Image:
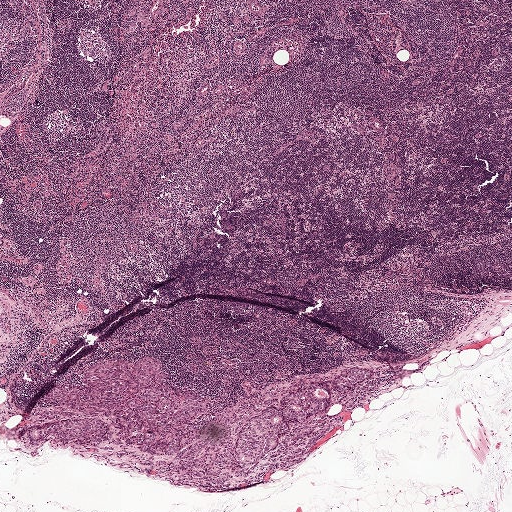
A 2.0-mm field of an H&E-stained sentinel lymph node from a breast-cancer patient (whole-slide image), shown at about 2.5×.
Question:
Is there metastatic carcinoma in this field?
Answer:
Yes.
Tumour region outline (a closed clockwise path, crop pixels): (144, 356), (209, 401), (194, 428), (247, 401), (279, 401), (301, 382), (326, 383), (332, 403), (346, 367), (371, 370), (377, 387), (348, 411), (329, 406), (343, 424), (255, 482), (192, 487), (114, 457), (117, 445), (27, 446), (32, 426), (81, 416), (50, 390), (80, 385), (100, 362).
The annotated tumour makes up about 10% of the crop.